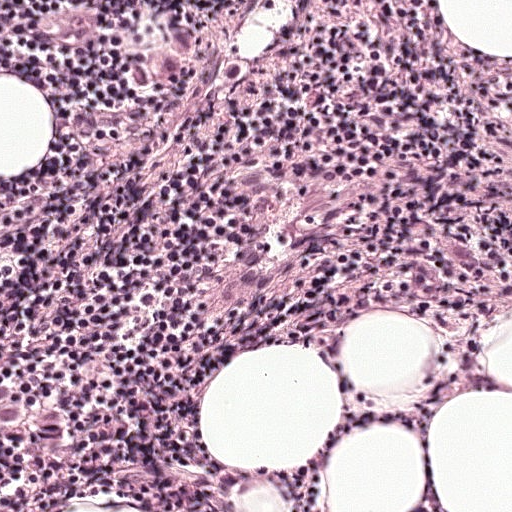
H&E-stained section of a sentinel lymph node (breast cancer), from a whole-slide image, viewed at about 20×: the field is about 0.25 mm across.